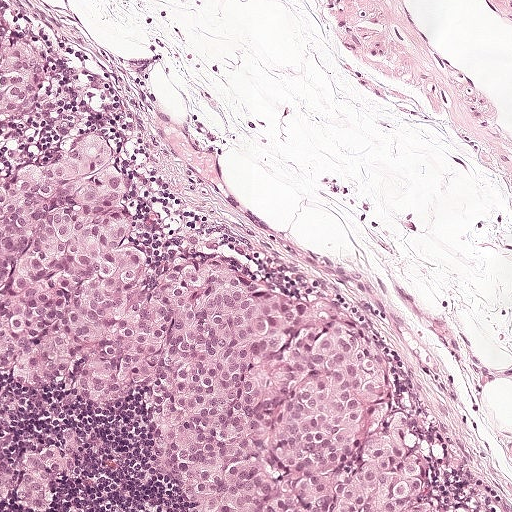
A 0.5-mm field of an H&E-stained sentinel lymph node from a breast-cancer patient (whole-slide image), shown at about 10×.
Boundaries of two metastatic tumour regions, simplified and listed clockwise, largest first: region 1: (0, 3), (51, 39), (97, 113), (136, 204), (139, 265), (206, 228), (246, 272), (345, 309), (384, 365), (388, 416), (430, 490), (470, 511), (184, 511), (141, 465), (135, 389), (102, 400), (18, 384), (0, 368); region 2: (64, 427), (68, 427), (72, 434), (77, 454), (72, 474), (51, 482), (50, 494), (40, 506), (22, 506), (14, 505), (6, 497), (0, 498), (0, 450), (16, 462), (22, 450), (38, 444), (54, 431).
About 40% of this field is tumour.